This is a crop of a whole-slide image: an H&E-stained breast-cancer sentinel lymph node section at roughly 20× magnification (the crop spans about 0.23 mm).
Image:
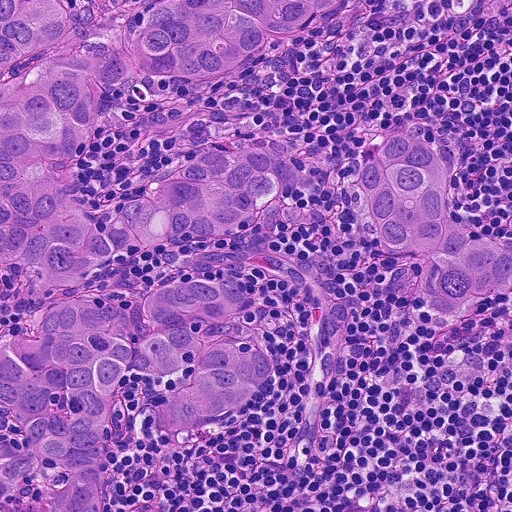
Question:
Is any metastatic breast cancer visible in this crop?
Answer:
Yes.
Tumour region outline (a closed clockwise path, crop pixels): (0, 0), (350, 0), (302, 50), (138, 87), (88, 206), (256, 132), (336, 172), (418, 128), (511, 243), (511, 296), (448, 318), (407, 297), (352, 184), (306, 172), (240, 326), (288, 352), (272, 395), (169, 442), (143, 416), (170, 376), (132, 376), (104, 509), (0, 511).
The annotated tumour makes up about 50% of the crop.